This is a crop of a whole-slide image: an H&E-stained breast-cancer sentinel lymph node section at roughly 10× magnification (the crop spans about 0.46 mm).
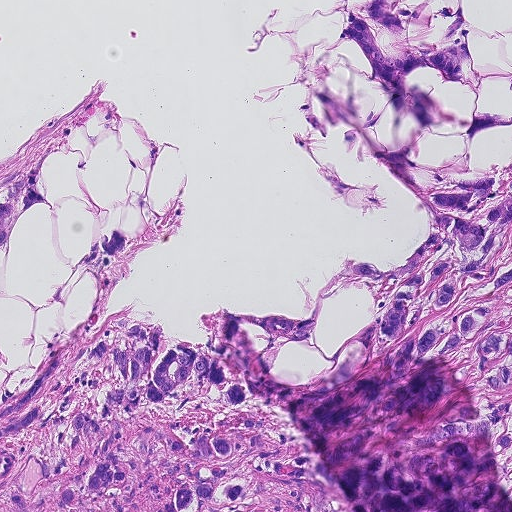
Question: Where is the metastatic tumour in this field?
Answer: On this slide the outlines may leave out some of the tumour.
Boundaries of two metastatic tumour regions, simplified and listed clockwise, largest first: region 1: (465, 0), (479, 88), (408, 87), (506, 112), (511, 511), (0, 511), (0, 407), (90, 315), (68, 271), (95, 235), (152, 231), (107, 320), (190, 344), (200, 308), (303, 318), (338, 265), (429, 239), (320, 120), (312, 86), (388, 146), (330, 50), (358, 1); region 2: (36, 165), (38, 184), (45, 198), (23, 212), (0, 249), (0, 197), (10, 186), (24, 178).
About 55% of the image area is annotated as tumour.